H&E-stained section of a sentinel lymph node (breast cancer), from a whole-slide image, viewed at about 20×: the field is about 0.25 mm across.
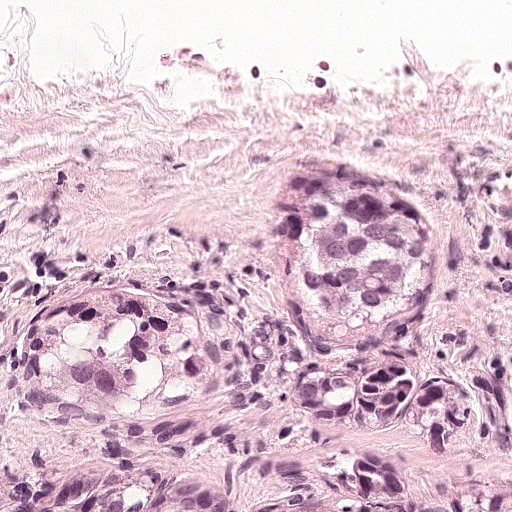
Outlines of five tumour regions, largest first (closed clockwise paths, crop pixels): region 1: (96, 288), (168, 298), (183, 312), (208, 308), (252, 330), (270, 343), (282, 396), (258, 402), (219, 443), (159, 455), (130, 454), (91, 430), (40, 417), (22, 402), (19, 351), (35, 325); region 2: (328, 170), (406, 193), (412, 204), (434, 217), (445, 236), (445, 262), (433, 304), (378, 336), (348, 337), (330, 330), (290, 283), (278, 228), (284, 202), (298, 178); region 3: (385, 354), (414, 356), (424, 367), (430, 388), (459, 378), (467, 382), (471, 406), (464, 434), (451, 439), (434, 439), (414, 428), (410, 422), (398, 434), (364, 438), (341, 424), (309, 422), (299, 416), (294, 388), (334, 370), (357, 378), (367, 374), (372, 364); region 4: (116, 477), (128, 477), (143, 488), (160, 488), (176, 482), (204, 486), (217, 485), (232, 511), (38, 511), (48, 502); region 5: (374, 454), (396, 464), (402, 474), (409, 478), (407, 498), (396, 502), (466, 504), (480, 499), (511, 499), (511, 511), (282, 511), (304, 504), (341, 500), (360, 493), (366, 488), (360, 482), (360, 464).
About 25% of the image area is annotated as tumour.